Question: 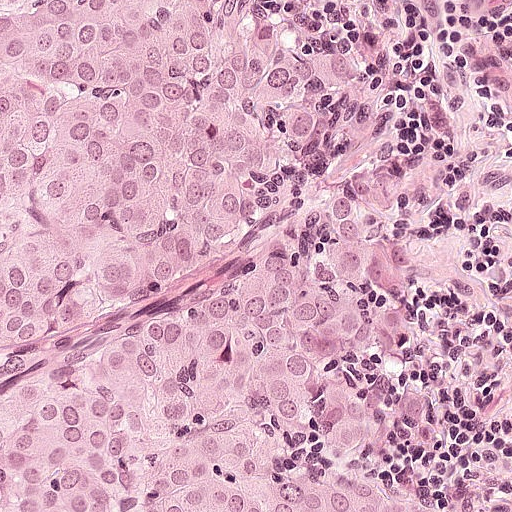
This is a crop of a whole-slide image: an H&E-stained breast-cancer sentinel lymph node section at roughly 20× magnification (the crop spans about 0.25 mm).
What fraction of the image area is metastatic tumour?

Choices:
 (A) none: no tumour is outlined
 (B) about 5% or less
 (C) about 25% to 45%
 (D) about 50% or more
 (E) about 10% to 20%

Answer: (D) about 50% or more
About 75% of the field is tumour.
Tumour region outline (a closed clockwise path, crop pixels): (0, 0), (288, 0), (290, 18), (356, 52), (382, 100), (408, 120), (379, 286), (382, 360), (402, 411), (467, 505), (0, 511).